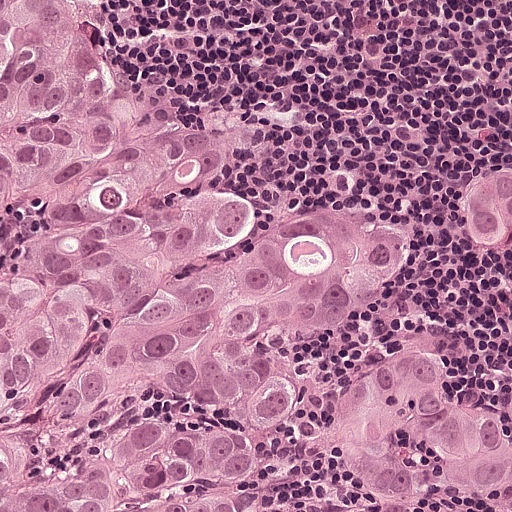
This is a crop of a whole-slide image: an H&E-stained breast-cancer sentinel lymph node section at roughly 20× magnification (the crop spans about 0.25 mm).
This field holds annotated metastatic tumour.
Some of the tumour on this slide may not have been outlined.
Outlines of two tumour regions, largest first (closed clockwise paths, crop pixels): region 1: (0, 0), (59, 0), (143, 92), (196, 102), (274, 228), (326, 204), (372, 206), (404, 215), (424, 240), (359, 356), (416, 332), (448, 344), (506, 415), (511, 511), (376, 511), (346, 474), (282, 442), (262, 510), (0, 511); region 2: (484, 165), (511, 166), (511, 240), (500, 247), (476, 247), (466, 243), (465, 240), (464, 224), (466, 200), (470, 192), (474, 168).
The annotated tumour makes up about 65% of the crop.